Question: 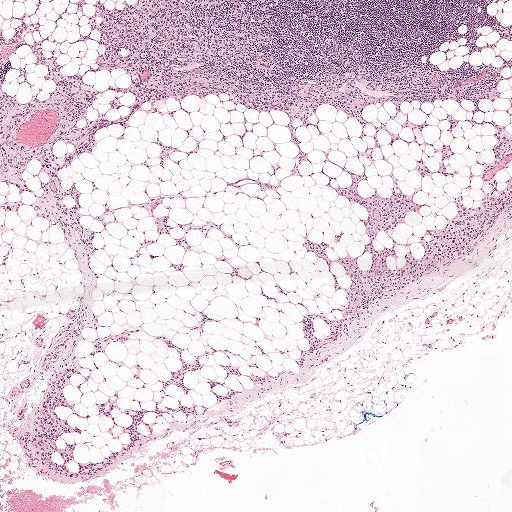
Lymph node section stained with H&E, from a whole-slide image of a breast-cancer sentinel node. Magnification about 2.5×, about 2.0 mm across the frame.
About how much of this crop is taken up by metastatic carcinoma?

Choices:
 (A) about 5% or less
 (B) none: no tumour is outlined
 (C) about 50% or more
 (D) about 10% to 20%
 (E) about 25% to 45%

Answer: (E) about 25% to 45%
Outlines of eight tumour regions, largest first (closed clockwise paths, crop pixels): region 1: (22, 12), (31, 15), (31, 19), (40, 23), (40, 31), (26, 34), (26, 41), (15, 50), (8, 62), (0, 70), (0, 27), (4, 35), (9, 36), (18, 22), (21, 22); region 2: (154, 333), (170, 338), (176, 345), (182, 346), (185, 348), (185, 350), (180, 356), (180, 359), (181, 361), (186, 361), (192, 360), (193, 358), (194, 353), (199, 363), (199, 367), (198, 368), (190, 370), (182, 374), (182, 377), (184, 381), (188, 388), (184, 392), (177, 386), (170, 382), (167, 383), (165, 384), (162, 392), (161, 392), (161, 385), (158, 380), (168, 378), (170, 376), (171, 372), (177, 369), (179, 366), (176, 350), (173, 347), (168, 346), (153, 336); region 3: (429, 142), (440, 147), (442, 144), (447, 143), (450, 142), (449, 147), (453, 152), (444, 158), (444, 165), (446, 168), (449, 170), (457, 170), (456, 174), (452, 177), (444, 178), (441, 172), (438, 172), (430, 176), (425, 175), (424, 178), (420, 178), (413, 168), (416, 161), (419, 158), (423, 158), (427, 168), (437, 169), (437, 161), (439, 159), (440, 155), (439, 153), (430, 149); region 4: (157, 195), (162, 197), (161, 202), (154, 208), (154, 213), (167, 215), (167, 224), (170, 226), (168, 234), (165, 235), (158, 235), (153, 219), (150, 217), (144, 207), (139, 205), (143, 201); region 5: (228, 363), (231, 365), (236, 366), (240, 371), (243, 373), (255, 373), (260, 375), (263, 379), (263, 383), (262, 383), (249, 379), (241, 374), (235, 374), (226, 378), (224, 384), (216, 383), (213, 384), (213, 392), (218, 396), (223, 396), (227, 393), (227, 388), (228, 388), (237, 390), (238, 391), (236, 393), (232, 393), (226, 396), (222, 400), (219, 400), (210, 391), (208, 382), (208, 380), (215, 381), (220, 380), (224, 378), (225, 372), (220, 365); region 6: (179, 235), (183, 237), (191, 246), (190, 249), (186, 250), (175, 243), (173, 238); region 7: (19, 66), (23, 66), (25, 67), (25, 70), (27, 71), (27, 73), (25, 76), (25, 79), (28, 81), (28, 83), (18, 83), (18, 76), (19, 73), (18, 67); region 8: (169, 262), (182, 263), (184, 264), (184, 268), (181, 271), (173, 268).
Three more tumour regions are annotated: one covers about 15% of the frame and lies mostly in its top half; one covers about 5% of the frame and lies mostly in its right half; one covers under 5% of the frame and lies mostly in its bottom left.
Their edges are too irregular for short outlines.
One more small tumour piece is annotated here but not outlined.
About 25% of the field is tumour.